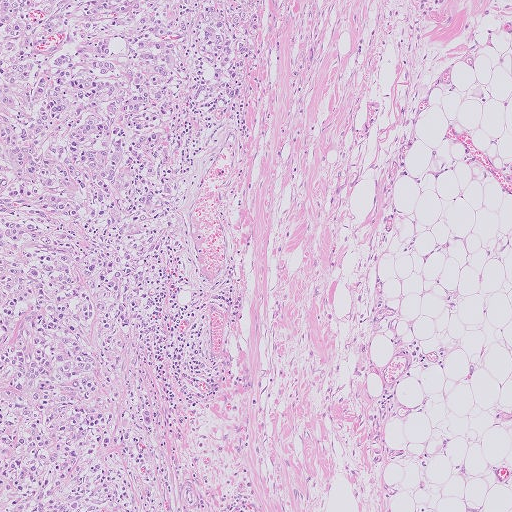
A 1.0-mm field of an H&E-stained sentinel lymph node from a breast-cancer patient (whole-slide image), shown at about 5×.
Metastatic tumour outline, simplified to 11 points and listed clockwise in crop pixels (x, y): (0, 0), (253, 0), (249, 76), (188, 191), (148, 323), (126, 342), (96, 346), (127, 405), (153, 411), (151, 505), (0, 511).
Tumour covers about 35% of the frame.